Question: 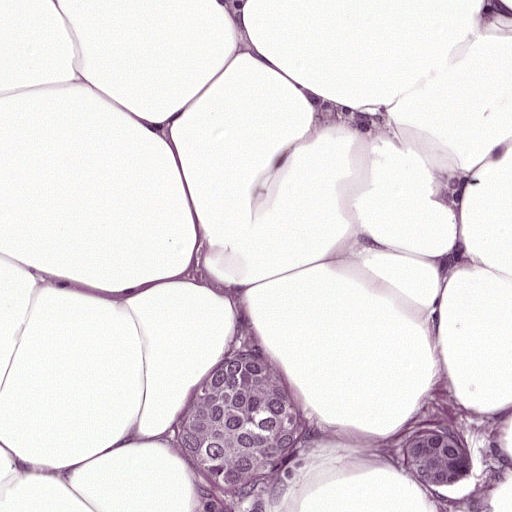
This is a crop of a whole-slide image: an H&E-stained breast-cancer sentinel lymph node section at roughly 20× magnification (the crop spans about 0.25 mm).
Estimate the proportion of this field that is metastatic tumour.

Choices:
 (A) about 50% or more
 (B) about 25% to 45%
 (C) about 5% or less
 (D) about 10% to 20%
 (E) none: no tumour is outlined

Answer: (C) about 5% or less
About 5% of the field is tumour.
Boundaries of two metastatic tumour regions, simplified and listed clockwise, largest first: region 1: (263, 356), (276, 368), (298, 418), (299, 436), (291, 452), (266, 478), (250, 486), (231, 486), (198, 470), (184, 436), (176, 402), (188, 388), (234, 358); region 2: (425, 428), (443, 433), (458, 446), (469, 468), (466, 486), (448, 486), (430, 484), (416, 472), (408, 456), (410, 438).